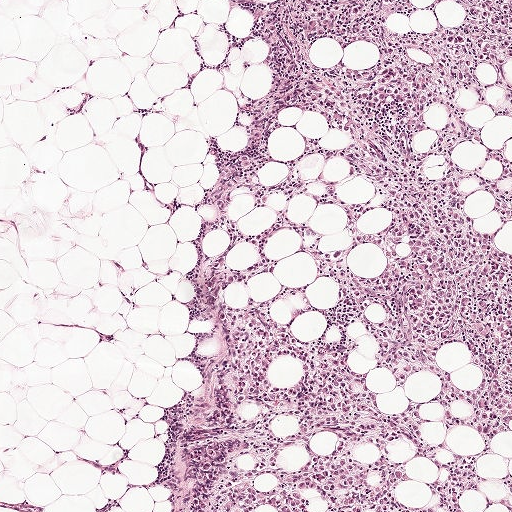
Lymph node section stained with H&E, from a whole-slide image of a breast-cancer sentinel node. Magnification about 5×, about 1 mm across the frame.
This field holds annotated metastatic tumour.
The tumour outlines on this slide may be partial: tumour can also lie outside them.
Metastatic tumour outline, simplified to 21 points and listed clockwise in crop pixels (x, y): (406, 155), (430, 177), (450, 177), (474, 230), (504, 254), (511, 252), (511, 420), (486, 447), (466, 423), (479, 369), (460, 342), (436, 348), (443, 376), (399, 380), (374, 346), (373, 288), (383, 260), (372, 237), (388, 217), (374, 186), (362, 180).
The annotated tumour makes up about 10% of the crop.